Image:
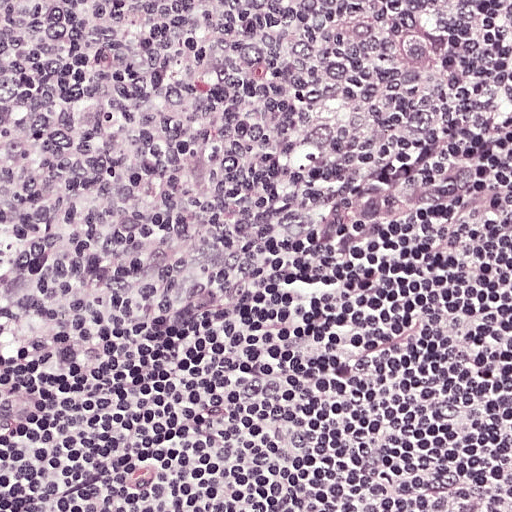
Lymph node section stained with H&E, from a whole-slide image of a breast-cancer sentinel node. Magnification about 20×, about 0.25 mm across the frame.
Question:
Show where the tumour is in this image.
Answer:
Tumour region outline (a closed clockwise path, crop pixels): (475, 163), (479, 184), (449, 202), (402, 216), (362, 222), (350, 209), (361, 196), (390, 193), (428, 186), (453, 164).
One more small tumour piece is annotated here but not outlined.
Tumour covers under 5% of the frame.